This is a crop of a whole-slide image: an H&E-stained breast-cancer sentinel lymph node section at roughly 10× magnification (the crop spans about 0.5 mm).
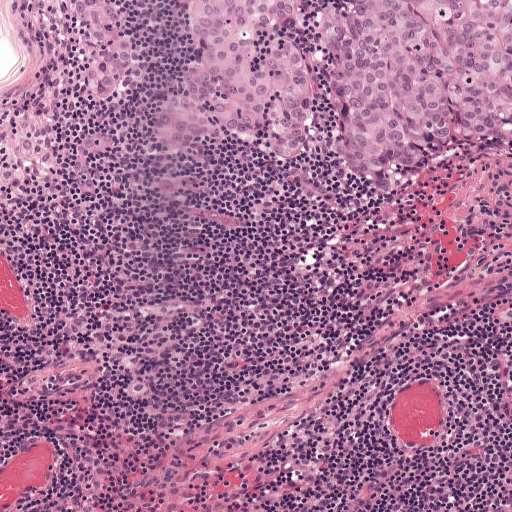
Outlines of two tumour regions, largest first (closed clockwise paths, crop pixels): region 1: (178, 0), (511, 0), (511, 149), (474, 144), (439, 155), (382, 197), (320, 157), (263, 168), (232, 150), (200, 168), (164, 160), (145, 129), (195, 16); region 2: (82, 0), (126, 0), (127, 32), (138, 66), (122, 98), (87, 107), (80, 82).
About 25% of the image area is annotated as tumour.